H&E-stained section of a sentinel lymph node (breast cancer), from a whole-slide image, viewed at about 2.5×: the field is about 2.0 mm across.
Question: 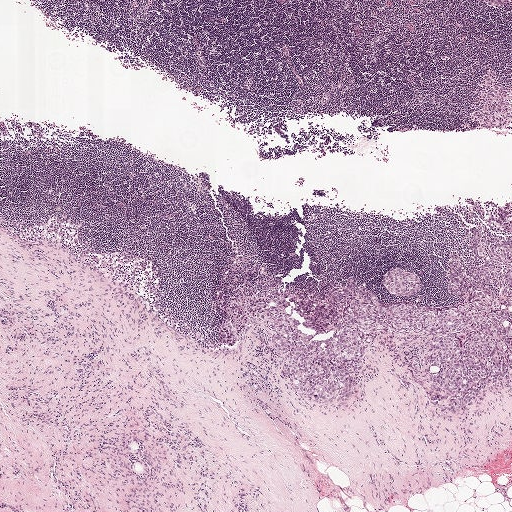
About how much of this crop is taken up by metastatic carcinoma?

Choices:
 (A) about 10% to 20%
 (B) about 50% or more
 (C) none: no tumour is outlined
 (D) about 5% or less
 (E) about 25% to 45%

Answer: (A) about 10% to 20%
About 10% of the field is tumour.
Boundaries of five metastatic tumour regions, simplified and listed clockwise, largest first: region 1: (480, 228), (485, 238), (511, 244), (510, 380), (451, 414), (448, 397), (430, 377), (439, 371), (429, 362), (437, 335), (410, 331), (369, 338), (367, 367), (351, 401), (312, 404), (280, 374), (288, 354), (278, 354), (261, 320), (252, 321), (238, 348), (221, 342), (234, 299), (259, 291), (257, 280), (269, 277), (275, 290), (327, 302), (355, 277), (383, 307), (458, 303), (447, 292), (447, 260), (459, 253), (468, 279), (469, 267), (483, 262), (467, 246), (470, 231); region 2: (490, 74), (497, 76), (504, 85), (511, 88), (511, 122), (494, 130), (483, 129), (475, 123), (473, 116), (477, 106), (476, 93), (481, 78); region 3: (396, 269), (413, 274), (422, 282), (423, 288), (420, 293), (409, 298), (394, 297), (385, 289), (382, 284), (388, 271); region 4: (511, 203), (511, 238), (503, 235), (495, 227), (494, 222), (497, 210), (504, 205); region 5: (482, 0), (511, 0), (511, 18), (503, 13), (486, 8).